This is a crop of a whole-slide image: an H&E-stained breast-cancer sentinel lymph node section at roughly 20× magnification (the crop spans about 0.25 mm).
Image:
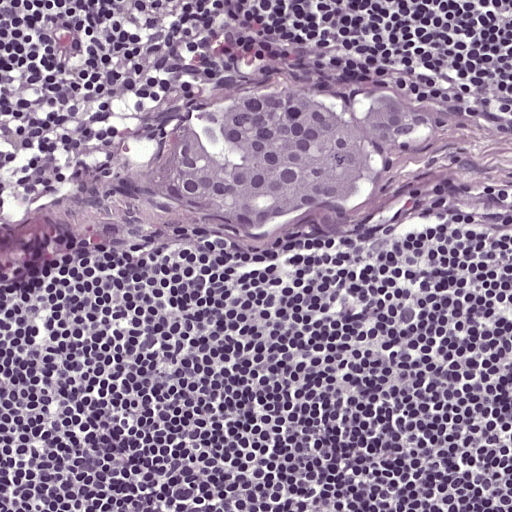
Question:
Trace the edge of each tumour region in this crop, as (x, y) pixel points.
Answer:
The outlined metastatic tumour's edge, as a closed clockwise path of 13 points: (258, 92), (332, 102), (394, 92), (446, 114), (453, 130), (410, 164), (368, 184), (356, 210), (296, 214), (243, 237), (110, 192), (112, 179), (188, 116).
About 10% of this field is tumour.